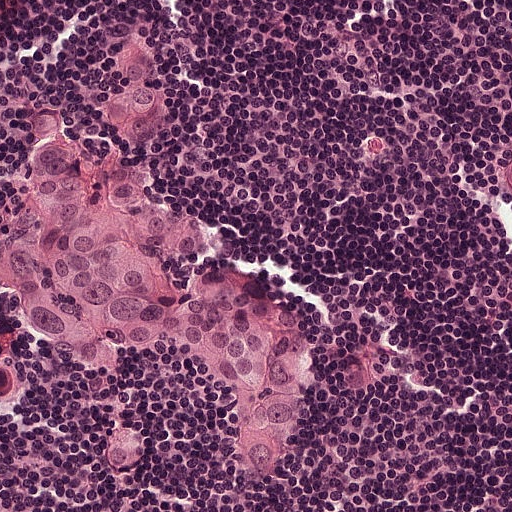
A 0.25-mm field of an H&E-stained sentinel lymph node from a breast-cancer patient (whole-slide image), shown at about 20×.
Metastatic tumour is annotated in this field.
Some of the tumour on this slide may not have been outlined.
The outlined metastatic tumour's edge, as a closed clockwise path of 24 points: (148, 41), (170, 63), (176, 116), (158, 164), (172, 196), (220, 230), (260, 297), (296, 305), (316, 334), (311, 404), (286, 463), (256, 478), (228, 466), (242, 397), (216, 360), (92, 380), (2, 313), (0, 238), (40, 114), (66, 116), (92, 140), (116, 136), (111, 83), (134, 46).
The annotated tumour makes up about 25% of the crop.